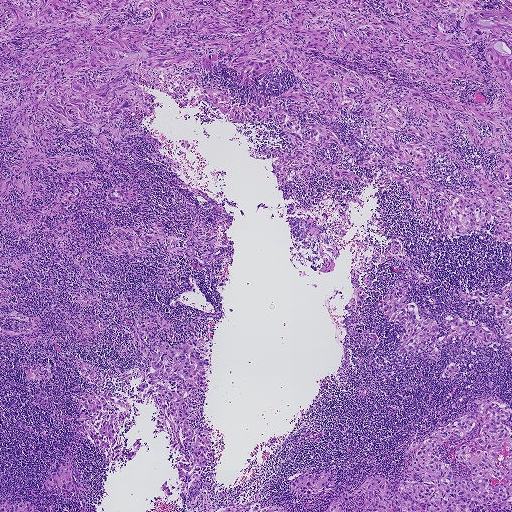
Lymph node section stained with H&E, from a whole-slide image of a breast-cancer sentinel node. Magnification about 2.5×, about 1.9 mm across the frame.
Outlines of the eight largest metastatic tumour regions, each a closed clockwise path in crop pixels (x, y), largest first: region 1: (0, 0), (511, 0), (511, 242), (431, 241), (381, 170), (333, 271), (303, 267), (284, 207), (352, 181), (279, 186), (277, 124), (142, 84), (178, 167), (130, 135), (113, 174), (147, 198), (110, 221), (145, 233), (154, 220), (185, 237), (198, 192), (232, 216), (234, 243), (210, 273), (166, 260), (180, 294), (159, 285), (146, 257), (89, 278), (116, 299), (99, 335), (40, 348), (54, 385), (2, 335); region 2: (478, 399), (497, 399), (511, 410), (510, 417), (500, 422), (511, 427), (511, 505), (493, 509), (474, 504), (474, 511), (353, 511), (364, 500), (354, 491), (368, 478), (381, 475), (389, 497), (400, 482), (423, 479), (406, 469), (415, 450), (406, 453), (410, 442), (419, 443), (479, 406); region 3: (152, 309), (176, 316), (174, 340), (164, 332), (159, 336), (170, 346), (188, 338), (208, 340), (208, 391), (188, 397), (196, 417), (187, 423), (214, 429), (209, 442), (217, 444), (217, 460), (182, 491), (179, 451), (168, 452), (167, 433), (154, 433), (152, 395), (141, 403), (130, 398), (135, 410), (118, 434), (119, 459), (141, 438), (136, 455), (112, 467), (99, 447), (72, 429), (80, 425), (77, 397), (95, 384), (122, 399), (138, 394), (145, 355), (132, 336), (136, 317); region 4: (398, 286), (404, 287), (408, 295), (403, 302), (413, 301), (421, 311), (437, 321), (443, 335), (450, 332), (450, 328), (443, 322), (448, 314), (455, 313), (477, 323), (483, 321), (491, 328), (495, 336), (493, 342), (473, 344), (470, 338), (467, 337), (463, 341), (455, 336), (441, 344), (437, 360), (427, 357), (426, 354), (430, 349), (426, 345), (412, 351), (394, 352), (399, 344), (400, 334), (406, 332), (406, 328), (400, 320), (387, 321), (384, 318), (382, 297); region 5: (68, 447), (80, 476), (79, 483), (84, 489), (78, 487), (84, 504), (84, 511), (79, 508), (74, 490), (72, 496), (66, 499), (56, 486), (51, 491), (46, 488), (44, 483), (49, 475), (56, 471), (59, 462), (66, 462), (65, 452); region 6: (511, 280), (511, 295), (508, 294), (504, 299), (505, 303), (510, 307), (511, 313), (511, 343), (504, 341), (501, 339), (501, 336), (504, 330), (504, 323), (496, 317), (495, 314), (497, 308), (495, 305), (492, 304), (482, 306), (479, 305), (477, 302), (479, 299), (470, 299), (470, 301), (467, 302), (461, 299), (462, 296), (476, 291), (483, 293), (485, 295), (491, 293), (497, 295), (500, 293), (501, 288); region 7: (328, 469), (335, 473), (335, 482), (325, 494), (312, 497), (289, 490), (291, 483), (307, 472), (314, 474), (319, 470); region 8: (230, 502), (234, 504), (248, 505), (249, 508), (250, 505), (252, 502), (256, 502), (259, 503), (260, 506), (260, 510), (263, 507), (266, 506), (272, 504), (276, 504), (281, 506), (283, 508), (283, 511), (210, 511), (217, 507), (220, 506), (225, 508), (232, 506).
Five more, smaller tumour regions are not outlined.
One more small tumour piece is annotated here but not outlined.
The annotated tumour makes up about 55% of the crop.